Image:
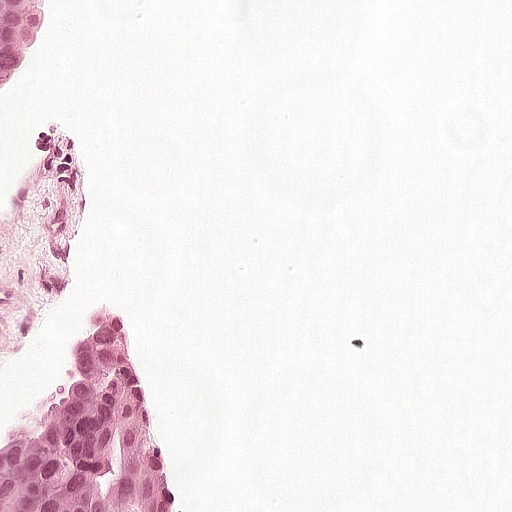
This is a crop of a whole-slide image: an H&E-stained breast-cancer sentinel lymph node section at roughly 20× magnification (the crop spans about 0.25 mm).
Question:
Which parts of this field are metastatic tumour? Answer with the outline of each region, in pixels.
Answer:
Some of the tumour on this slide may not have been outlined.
Outlines of two tumour regions, largest first (closed clockwise paths, crop pixels): region 1: (110, 310), (140, 367), (177, 510), (0, 511), (0, 430), (23, 416), (96, 318); region 2: (0, 0), (51, 0), (51, 12), (39, 45), (26, 56), (9, 62), (0, 75).
The annotated tumour makes up about 10% of the crop.